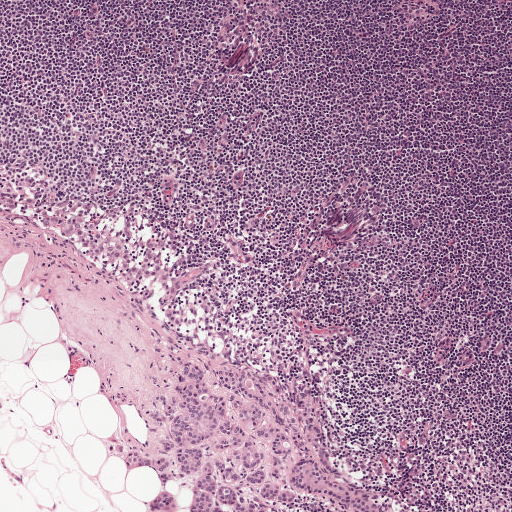
This is a crop of a whole-slide image: an H&E-stained breast-cancer sentinel lymph node section at roughly 5× magnification (the crop spans about 1 mm).
Boundaries of two metastatic tumour regions, simplified and listed clockwise, largest first: region 1: (186, 361), (224, 396), (231, 420), (264, 452), (257, 469), (282, 491), (290, 466), (307, 458), (377, 510), (306, 492), (264, 502), (266, 511), (219, 502), (229, 511), (190, 511), (206, 464), (256, 470), (230, 449), (215, 452), (228, 435), (218, 428), (194, 447), (202, 461), (190, 474), (176, 463), (183, 448), (169, 452), (177, 508), (154, 511), (162, 472), (128, 472), (115, 445), (157, 456), (171, 425), (148, 413), (162, 395), (180, 410); region 2: (226, 364), (243, 366), (268, 374), (281, 386), (286, 403), (301, 426), (318, 426), (321, 434), (308, 444), (309, 452), (302, 458), (294, 455), (294, 447), (285, 460), (281, 477), (274, 479), (271, 474), (274, 457), (270, 449), (270, 441), (258, 439), (242, 424), (217, 377), (218, 368).
The annotated tumour makes up about 5% of the crop.